Question: 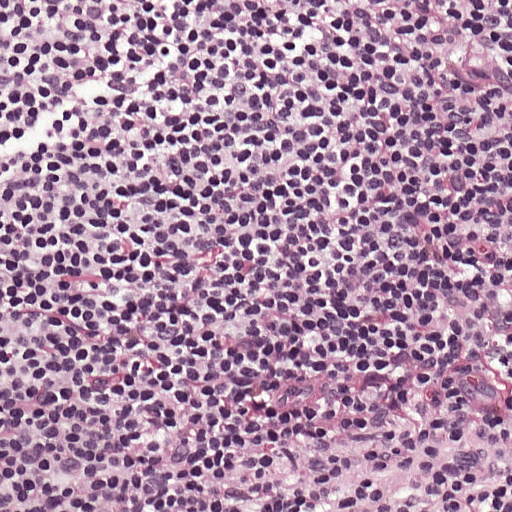
About what magnification does this crop show?

Choices:
 (A) about 10×
 (B) about 2.5×
 (C) about 5×
 (D) about 40×
 (E) about 20×

Answer: (E) about 20×
H&E-stained section of a sentinel lymph node (breast cancer), from a whole-slide image, viewed at about 20×: the field is about 0.25 mm across.